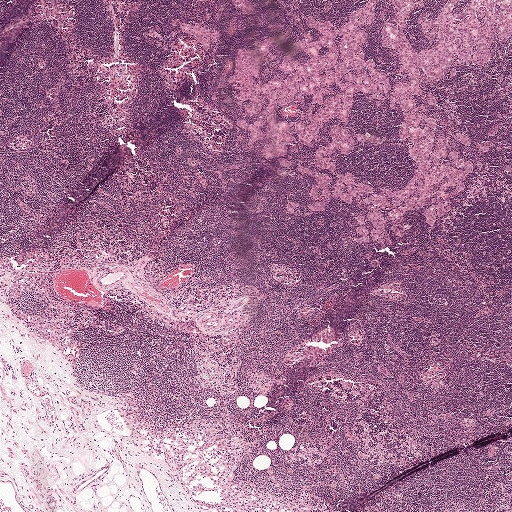
A 2.0-mm field of an H&E-stained sentinel lymph node from a breast-cancer patient (whole-slide image), shown at about 2.5×.
Boundaries of five metastatic tumour regions, simplified and listed clockwise, largest first: region 1: (298, 165), (302, 166), (317, 174), (326, 173), (331, 178), (331, 183), (327, 187), (329, 197), (329, 202), (324, 208), (315, 211), (310, 210), (306, 207), (306, 206), (308, 203), (317, 202), (322, 199), (323, 197), (320, 194), (320, 189), (316, 190), (318, 197), (316, 200), (314, 200), (309, 196), (309, 191), (310, 188), (312, 185), (316, 183), (313, 178), (297, 171), (296, 169), (296, 166); region 2: (180, 21), (192, 26), (197, 23), (209, 32), (218, 31), (217, 40), (209, 42), (208, 49), (203, 50), (194, 36), (184, 33), (180, 29), (178, 23); region 3: (361, 214), (362, 216), (368, 237), (367, 243), (362, 244), (358, 244), (354, 242), (353, 240), (355, 238), (360, 236), (360, 235), (356, 233), (355, 230), (356, 226), (359, 224), (358, 222), (356, 221), (355, 217), (356, 215); region 4: (231, 0), (245, 0), (248, 1), (254, 6), (254, 13), (251, 15), (245, 13), (241, 9), (233, 6); region 5: (457, 133), (463, 134), (467, 136), (469, 139), (470, 142), (470, 145), (467, 146), (463, 146), (460, 145), (454, 140).
One more annotated tumour region covers about 10% of the frame and lies mostly in its top right.
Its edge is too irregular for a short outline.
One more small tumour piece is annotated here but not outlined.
About 10% of the image area is annotated as tumour.